This is a crop of a whole-slide image: an H&E-stained breast-cancer sentinel lymph node section at roughly 10× magnification (the crop spans about 0.5 mm).
Question: 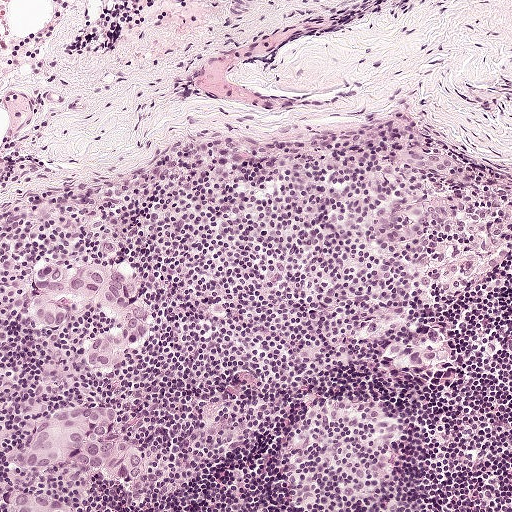
What fraction of the image area is metastatic tumour?

Choices:
 (A) about 5% or less
 (B) none: no tumour is outlined
 (C) about 50% or more
 (D) about 10% to 20%
 (E) about 25% to 45%

Answer: (D) about 10% to 20%
About 10% of the field is tumour.
Six metastatic tumour regions, each outlined as a closed clockwise path in crop pixels (x, y), largest first: region 1: (38, 258), (108, 263), (130, 272), (152, 313), (148, 341), (100, 371), (90, 368), (81, 359), (82, 355), (92, 339), (111, 325), (109, 313), (84, 303), (56, 332), (38, 330), (28, 322), (23, 308), (23, 300), (28, 293), (28, 275); region 2: (96, 405), (115, 408), (116, 437), (135, 444), (143, 456), (139, 477), (127, 484), (116, 484), (104, 476), (71, 463), (52, 472), (30, 469), (27, 466), (26, 450), (32, 434), (63, 411); region 3: (415, 199), (440, 201), (446, 206), (446, 216), (434, 228), (411, 242), (393, 243), (374, 240), (369, 230), (374, 219); region 4: (436, 325), (440, 334), (442, 335), (445, 356), (442, 360), (426, 366), (406, 366), (394, 364), (388, 359), (385, 349), (392, 341), (415, 340), (423, 336), (428, 326); region 5: (398, 147), (424, 149), (455, 158), (465, 173), (465, 179), (462, 182), (457, 182), (442, 178), (428, 170), (416, 168), (397, 154); region 6: (3, 488), (56, 499), (71, 508), (71, 511), (14, 511), (10, 508), (0, 502), (0, 492).